Image:
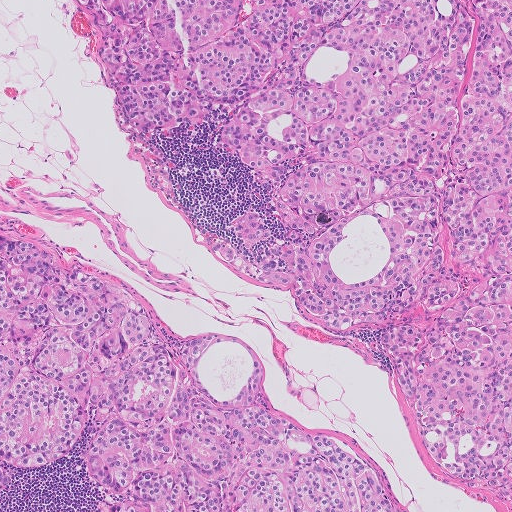
A 1.0-mm field of an H&E-stained sentinel lymph node from a breast-cancer patient (whole-slide image), shown at about 5×.
Question:
Trace the edge of each tumour region in this crop, as (x, y) pixel points.
Answer:
Outlines of two tumour regions, largest first (closed clockwise paths, crop pixels): region 1: (64, 0), (511, 0), (511, 510), (428, 458), (373, 347), (344, 342), (229, 258), (218, 233), (252, 189), (232, 170), (184, 142), (165, 196), (148, 172), (137, 115); region 2: (0, 231), (137, 293), (178, 331), (233, 334), (256, 353), (260, 410), (342, 438), (388, 473), (397, 511), (0, 511).
The annotated tumour makes up about 75% of the crop.